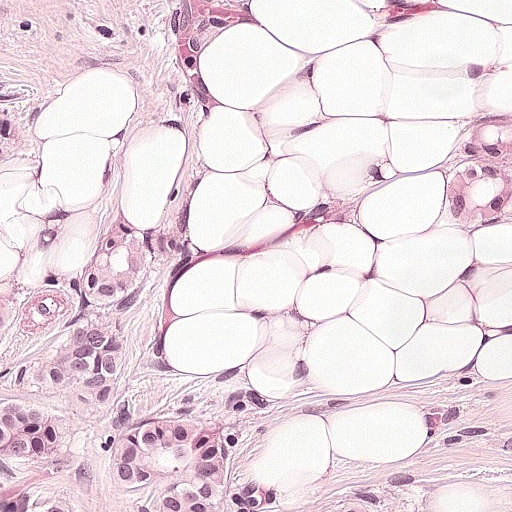
H&E-stained section of a sentinel lymph node (breast cancer), from a whole-slide image, viewed at about 20×: the field is about 0.25 mm across.
Boundaries of two metastatic tumour regions, simplified and listed clockwise, largest first: region 1: (0, 0), (271, 0), (226, 36), (220, 129), (182, 201), (192, 358), (245, 372), (260, 386), (242, 492), (294, 486), (336, 458), (397, 440), (428, 410), (442, 377), (492, 356), (494, 328), (508, 316), (511, 511), (0, 511); region 2: (511, 112), (511, 239), (492, 238), (444, 218), (432, 199), (434, 160), (440, 156), (449, 136), (458, 127), (478, 118).
About 55% of this field is tumour.